Image:
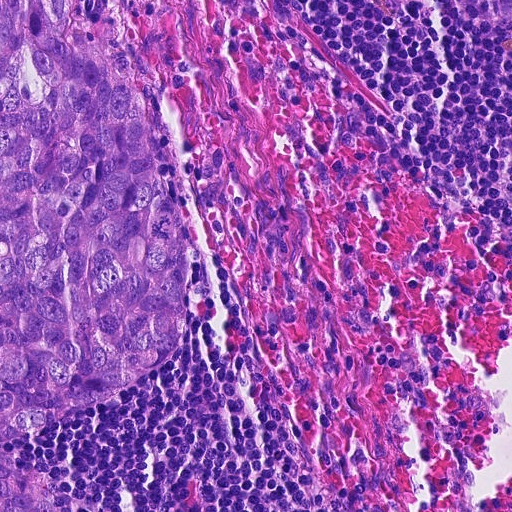
This is a crop of a whole-slide image: an H&E-stained breast-cancer sentinel lymph node section at roughly 20× magnification (the crop spans about 0.23 mm).
Question:
Where is the metastatic tumour in this field?
Answer:
Two metastatic tumour regions, each outlined as a closed clockwise path in crop pixels (x, y), largest first: region 1: (0, 0), (72, 0), (64, 40), (122, 70), (174, 186), (190, 240), (184, 335), (170, 360), (0, 450); region 2: (0, 453), (26, 466), (54, 484), (60, 511), (0, 511).
About 25% of this field is tumour.